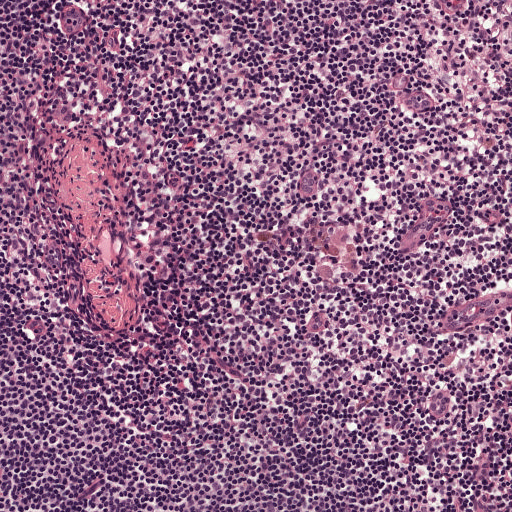
This is a crop of a whole-slide image: an H&E-stained breast-cancer sentinel lymph node section at roughly 10× magnification (the crop spans about 0.5 mm).